Question: 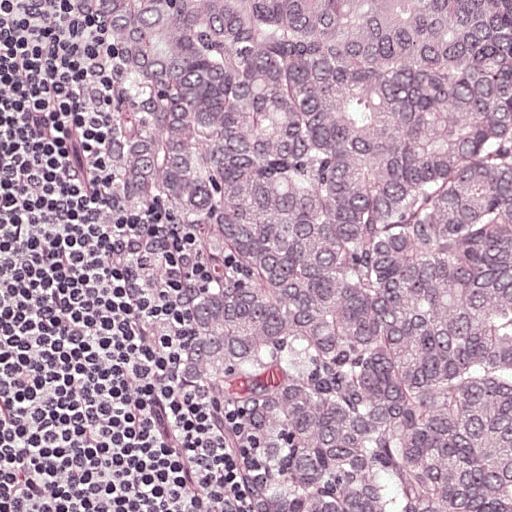
At roughly what magnification is this field shown?

Choices:
 (A) about 10×
 (B) about 20×
 (C) about 40×
 (D) about 5×
 (E) about 2.5×

Answer: (B) about 20×
This is a crop of a whole-slide image: an H&E-stained breast-cancer sentinel lymph node section at roughly 20× magnification (the crop spans about 0.25 mm).
One metastatic tumour region; its boundary, reduced to 6 corners and listed clockwise: (74, 0), (511, 0), (511, 511), (226, 511), (94, 200), (70, 117).
About 75% of this field is tumour.
Question: 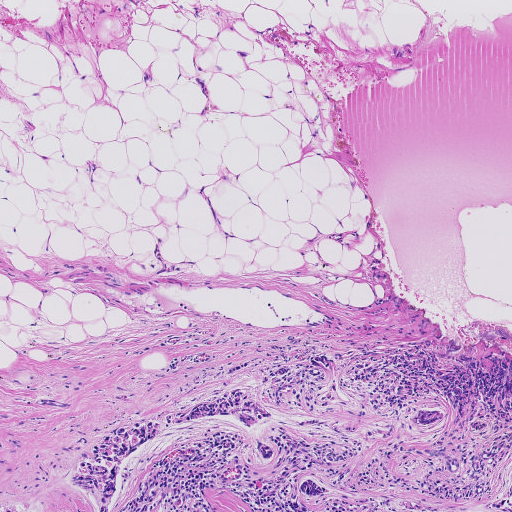
At roughly what magnification is this field shown?

Choices:
 (A) about 5×
 (B) about 20×
 (C) about 10×
 (D) about 40×
 (E) about 2.5×

Answer: (A) about 5×
Lymph node section stained with H&E, from a whole-slide image of a breast-cancer sentinel node. Magnification about 5×, about 0.93 mm across the frame.
The eight largest tumour regions' boundaries, simplified and listed clockwise, largest first: region 1: (242, 387), (255, 388), (276, 415), (256, 427), (262, 438), (272, 444), (274, 456), (266, 464), (248, 450), (248, 435), (238, 425), (225, 421), (196, 420), (168, 430), (132, 454), (120, 506), (115, 511), (98, 511), (91, 499), (70, 485), (76, 466), (116, 428); region 2: (491, 351), (505, 351), (511, 355), (511, 421), (500, 421), (481, 410), (459, 416), (434, 384), (442, 368), (452, 367), (461, 354), (475, 356), (484, 361), (488, 369), (492, 363), (484, 353); region 3: (303, 475), (314, 475), (328, 482), (333, 493), (326, 498), (312, 499), (301, 497), (295, 484); region 4: (511, 472), (511, 511), (495, 511), (482, 509), (482, 503), (502, 493); region 5: (428, 407), (444, 408), (445, 415), (439, 424), (425, 427), (413, 425), (410, 418), (417, 409); region 6: (312, 353), (325, 353), (335, 361), (335, 370), (324, 370), (312, 366), (309, 359); region 7: (280, 366), (292, 369), (284, 378), (264, 384), (261, 381), (266, 372); region 8: (480, 418), (488, 421), (489, 427), (483, 431), (476, 432), (470, 428), (469, 421).
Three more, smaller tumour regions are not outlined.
About 5% of the image area is annotated as tumour.
Question: 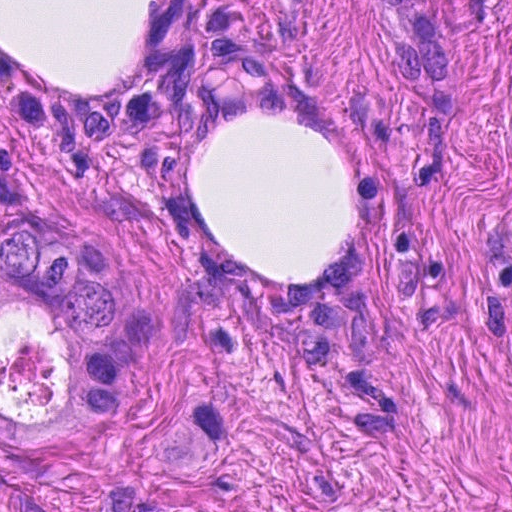
At roughly what magnification is this field shown?

Choices:
 (A) about 40×
 (B) about 10×
 (C) about 5×
 (D) about 2.5×
 (E) about 20×

Answer: (A) about 40×
This is a crop of a whole-slide image: an H&E-stained breast-cancer sentinel lymph node section at roughly 40× magnification (the crop spans about 0.12 mm).
Metastatic tumour is annotated in this field.
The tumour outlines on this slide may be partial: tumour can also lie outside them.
Tumour region outline (a closed clockwise path, crop pixels): (4, 218), (74, 218), (129, 258), (170, 313), (229, 427), (173, 465), (122, 422), (14, 451), (0, 445).
The annotated tumour makes up about 15% of the crop.
Question: 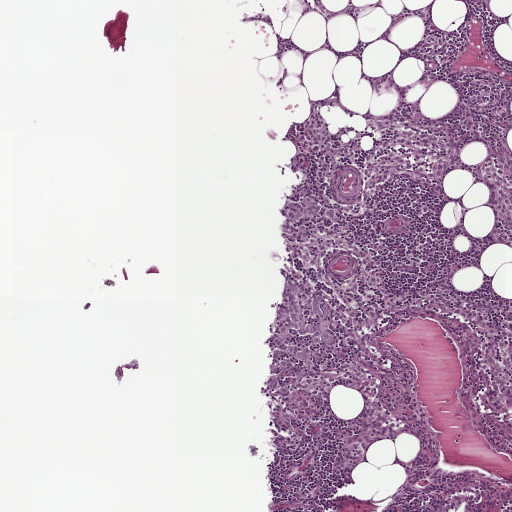
At roughly what magnification is this field shown?

Choices:
 (A) about 40×
 (B) about 2.5×
 (C) about 5×
 (D) about 10×
 (E) about 20×

Answer: (C) about 5×
Lymph node section stained with H&E, from a whole-slide image of a breast-cancer sentinel node. Magnification about 5×, about 1 mm across the frame.
Outlines of four tumour regions, largest first (closed clockwise paths, crop pixels): region 1: (286, 284), (292, 284), (308, 296), (321, 298), (330, 308), (332, 314), (329, 327), (335, 338), (335, 346), (316, 344), (314, 335), (301, 334), (291, 328), (284, 333), (277, 334), (274, 330), (291, 322), (290, 316), (287, 314), (274, 312), (270, 308), (274, 302), (282, 301); region 2: (308, 196), (314, 196), (320, 200), (321, 206), (319, 212), (311, 217), (303, 216), (298, 220), (291, 220), (286, 214), (287, 207), (304, 200); region 3: (286, 344), (293, 345), (299, 348), (312, 360), (312, 366), (288, 356); region 4: (275, 350), (279, 350), (281, 354), (279, 357), (274, 360), (273, 364), (286, 359), (290, 366), (285, 369), (275, 372), (269, 372), (269, 366), (271, 361), (273, 354).
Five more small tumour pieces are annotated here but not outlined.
Under 5% of the image area is annotated as tumour.